Image:
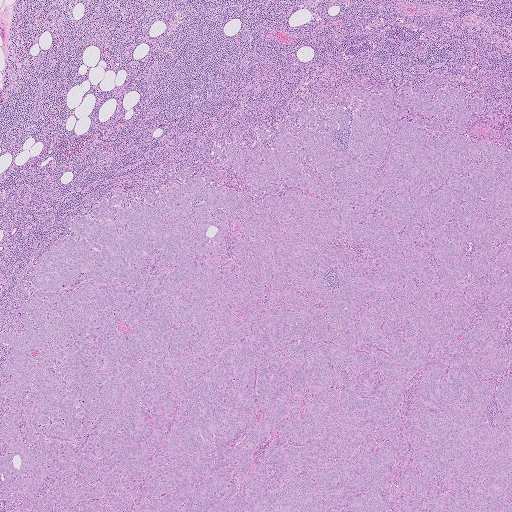
Lymph node section stained with H&E, from a whole-slide image of a breast-cancer sentinel node. Magnification about 2.5×, about 2.0 mm across the frame.
Question:
Describe where the metastatic carcinoma lies in this crop.
Answer:
One metastatic tumour region; its boundary, reduced to 19 corners and listed clockwise: (455, 72), (488, 104), (478, 137), (511, 139), (511, 511), (4, 511), (0, 335), (28, 289), (27, 268), (77, 211), (136, 197), (187, 165), (251, 188), (215, 164), (212, 148), (235, 137), (249, 144), (352, 85), (421, 93).
The annotated tumour makes up about 70% of the crop.